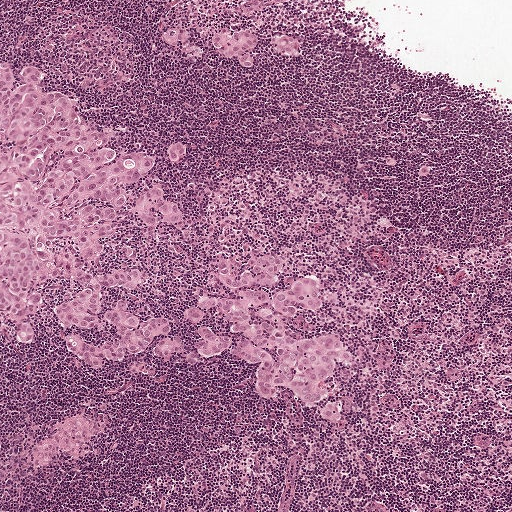
H&E-stained section of a sentinel lymph node (breast cancer), from a whole-slide image, viewed at about 5×: the field is about 1 mm across.
Metastatic tumour is annotated in this field.
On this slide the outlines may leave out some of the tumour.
Boundaries of seven metastatic tumour regions, simplified and listed clockwise, largest first: region 1: (3, 59), (13, 89), (26, 83), (20, 67), (37, 64), (45, 89), (101, 126), (121, 157), (153, 154), (142, 189), (164, 186), (185, 226), (156, 233), (125, 211), (118, 218), (148, 282), (108, 292), (105, 307), (125, 297), (142, 315), (174, 321), (126, 361), (94, 369), (68, 349), (72, 336), (110, 346), (119, 334), (58, 318), (58, 303), (80, 289), (66, 277), (45, 287), (38, 344), (1, 332); region 2: (286, 254), (287, 271), (266, 286), (271, 295), (291, 293), (297, 280), (314, 275), (329, 300), (320, 311), (299, 308), (290, 332), (332, 334), (355, 360), (352, 366), (337, 362), (325, 384), (341, 407), (340, 419), (326, 422), (321, 403), (306, 402), (286, 386), (268, 400), (260, 398), (260, 369), (228, 352), (190, 367), (204, 326), (245, 337), (221, 310), (198, 322), (186, 310), (204, 296), (238, 298), (220, 276), (220, 260), (231, 260), (239, 277), (261, 258); region 3: (249, 30), (257, 33), (259, 37), (258, 47), (252, 51), (252, 66), (248, 68), (242, 67), (234, 60), (221, 55), (212, 47), (212, 38), (214, 36), (223, 32); region 4: (281, 35), (294, 36), (300, 39), (300, 49), (299, 57), (282, 56), (274, 52), (272, 42), (274, 38); region 5: (181, 335), (183, 340), (183, 352), (167, 356), (162, 355), (156, 351), (158, 342), (167, 336), (172, 338); region 6: (180, 25), (190, 31), (190, 41), (185, 46), (178, 47), (162, 41), (164, 32), (174, 34), (177, 32), (175, 26); region 7: (173, 141), (182, 142), (185, 142), (185, 145), (185, 157), (177, 161), (171, 161), (168, 160), (168, 150), (170, 142).
About 20% of the image area is annotated as tumour.